Lymph node section stained with H&E, from a whole-slide image of a breast-cancer sentinel node. Magnification about 2.5×, about 1.9 mm across the frame.
Image:
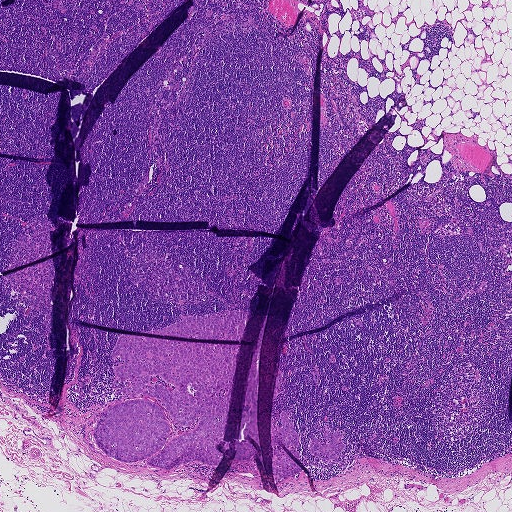
Question:
Describe where the metastatic carcinoma lies in this crop.
Answer:
Boundaries of four metastatic tumour regions, simplified and listed clockwise, largest first: region 1: (119, 336), (238, 346), (222, 437), (215, 446), (222, 454), (216, 464), (146, 464), (165, 444), (128, 462), (102, 452), (94, 429), (112, 406), (152, 402), (169, 424), (167, 440), (194, 429), (199, 418), (180, 425), (160, 400), (121, 390), (134, 380), (115, 375), (125, 361), (111, 356); region 2: (233, 310), (248, 313), (240, 340), (162, 335), (146, 332), (167, 326), (190, 315), (198, 317), (212, 313), (224, 317); region 3: (284, 409), (293, 423), (299, 438), (297, 446), (292, 447), (299, 452), (302, 462), (284, 441), (276, 439), (276, 442), (302, 470), (290, 477), (282, 477), (278, 477), (273, 470), (271, 445), (271, 417), (275, 418), (278, 426), (282, 427), (280, 424), (280, 415), (281, 411); region 4: (325, 429), (332, 433), (339, 431), (342, 435), (338, 440), (344, 444), (337, 458), (326, 459), (318, 458), (309, 454), (308, 450), (314, 436), (319, 441), (320, 444), (328, 444), (331, 437), (329, 439), (325, 439), (322, 436).
About 5% of the image area is annotated as tumour.